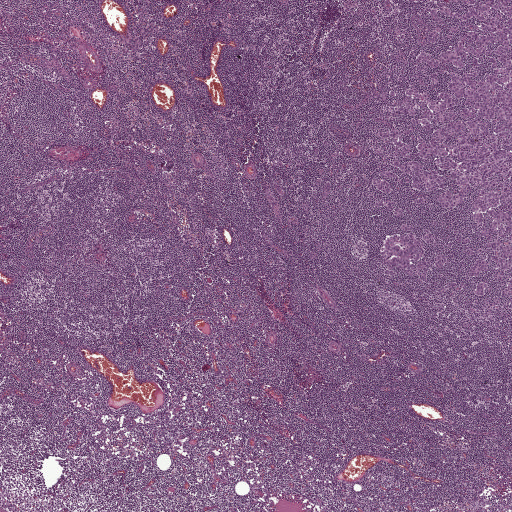
H&E-stained section of a sentinel lymph node (breast cancer), from a whole-slide image, viewed at about 2.5×: the field is about 2.0 mm across.
Question: Where is the metastatic tumour in this field? Give each region's outline as (x, y) pixel points.
Answer: One metastatic tumour region; its boundary, reduced to 39 corners and listed clockwise: (511, 0), (511, 317), (507, 306), (480, 316), (471, 277), (440, 291), (469, 273), (459, 248), (421, 287), (382, 272), (380, 247), (401, 224), (442, 245), (475, 231), (461, 207), (430, 228), (442, 207), (431, 195), (416, 205), (413, 186), (390, 195), (405, 218), (373, 206), (389, 196), (371, 178), (396, 169), (377, 117), (409, 124), (391, 112), (405, 93), (387, 93), (409, 88), (438, 93), (412, 85), (434, 72), (412, 57), (458, 39), (426, 43), (427, 11).
About 10% of this field is tumour.